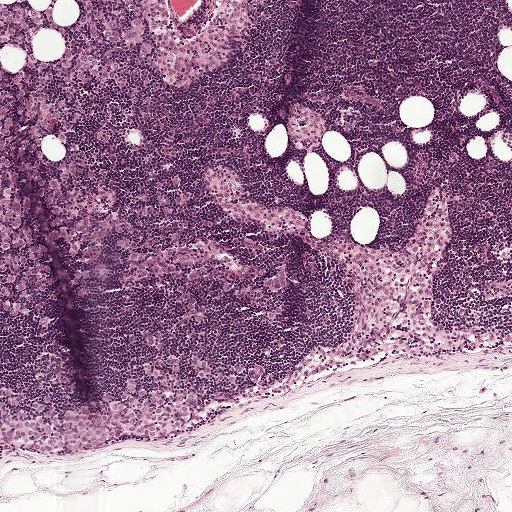
This is a crop of a whole-slide image: an H&E-stained breast-cancer sentinel lymph node section at roughly 5× magnification (the crop spans about 1 mm).
This field holds annotated metastatic tumour.
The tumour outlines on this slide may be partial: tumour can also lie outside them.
Tumour region outline (a closed clockwise path, crop pixels): (28, 0), (32, 10), (43, 11), (57, 0), (52, 19), (70, 24), (78, 14), (70, 0), (145, 0), (143, 59), (90, 113), (36, 148), (56, 163), (86, 160), (110, 191), (120, 251), (65, 308), (36, 312), (0, 299), (0, 75), (29, 239), (53, 298), (64, 302), (75, 294), (58, 223), (32, 161), (36, 84), (26, 69), (19, 69), (21, 50), (4, 45), (0, 56), (0, 4).
The annotated tumour makes up about 10% of the crop.